Lymph node section stained with H&E, from a whole-slide image of a breast-cancer sentinel node. Magnification about 20×, about 0.26 mm across the frame.
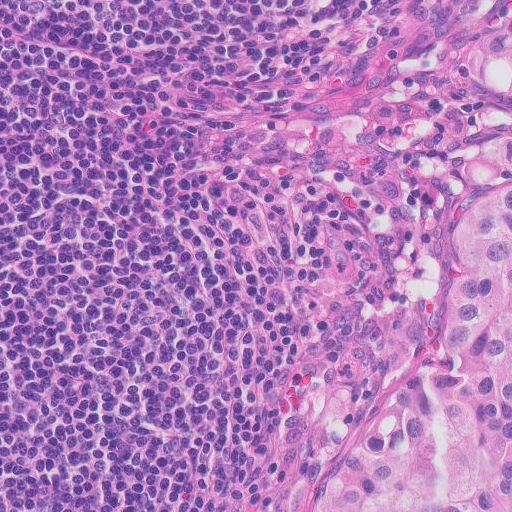
The outlined metastatic tumour's edge, as a closed clockwise path of 8 points: (296, 0), (511, 0), (511, 511), (221, 511), (265, 398), (262, 286), (235, 172), (260, 66).
Tumour covers about 50% of the frame.